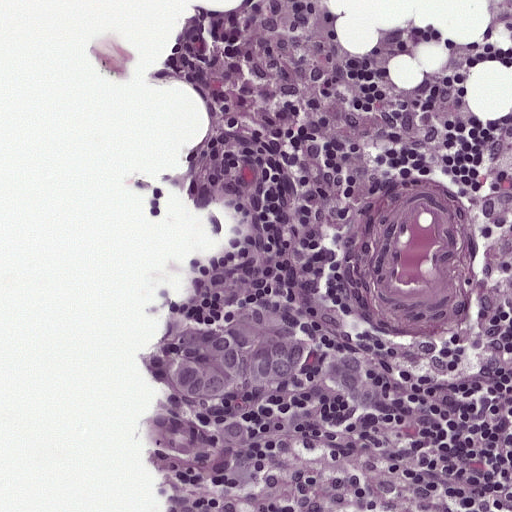
This is a crop of a whole-slide image: an H&E-stained breast-cancer sentinel lymph node section at roughly 20× magnification (the crop spans about 0.25 mm).
The outlined metastatic tumour's edge, as a closed clockwise path of 13 points: (257, 300), (279, 302), (302, 318), (311, 342), (301, 367), (268, 385), (238, 382), (218, 397), (187, 398), (170, 376), (170, 344), (198, 330), (240, 320).
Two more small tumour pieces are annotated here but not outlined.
About 5% of the image area is annotated as tumour.